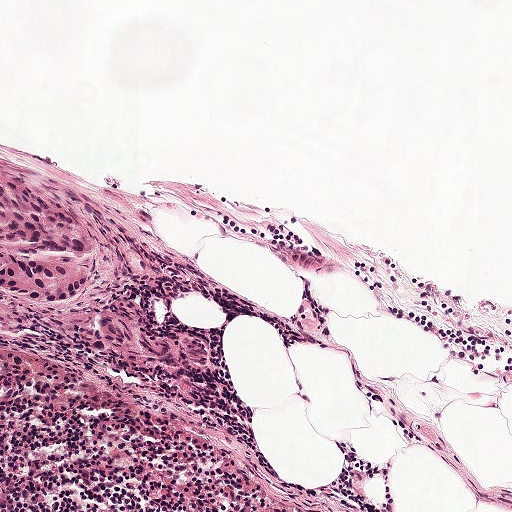
A 0.5-mm field of an H&E-stained sentinel lymph node from a breast-cancer patient (whole-slide image), shown at about 10×.
One metastatic tumour region; its boundary, reduced to 10 corners and listed clockwise: (0, 167), (26, 176), (44, 191), (58, 208), (80, 224), (87, 246), (87, 264), (71, 302), (18, 320), (0, 320).
The annotated tumour makes up about 5% of the crop.